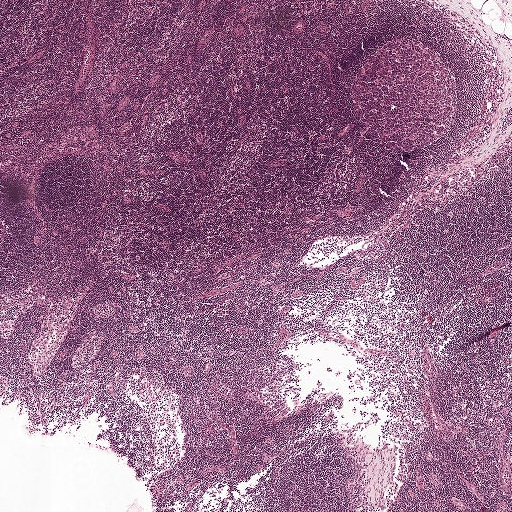
This is a crop of a whole-slide image: an H&E-stained breast-cancer sentinel lymph node section at roughly 2.5× magnification (the crop spans about 2.0 mm).